Image:
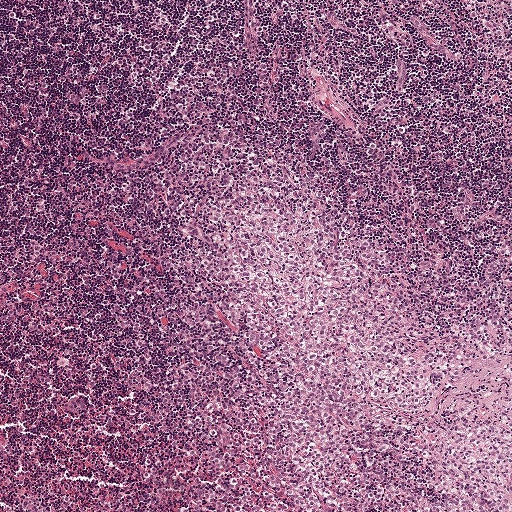
This is a crop of a whole-slide image: an H&E-stained breast-cancer sentinel lymph node section at roughly 5× magnification (the crop spans about 1 mm).
Question:
Which parts of this field are metastatic tumour?
Answer:
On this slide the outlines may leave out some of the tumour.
Boundaries of two metastatic tumour regions, simplified and listed clockwise, largest first: region 1: (198, 142), (265, 142), (310, 204), (324, 251), (376, 284), (510, 310), (511, 511), (121, 511), (136, 486), (144, 428), (108, 386), (106, 288), (148, 282), (224, 348), (177, 228), (175, 171); region 2: (500, 0), (511, 0), (511, 106), (504, 97), (494, 63), (494, 11).
The annotated tumour makes up about 40% of the crop.